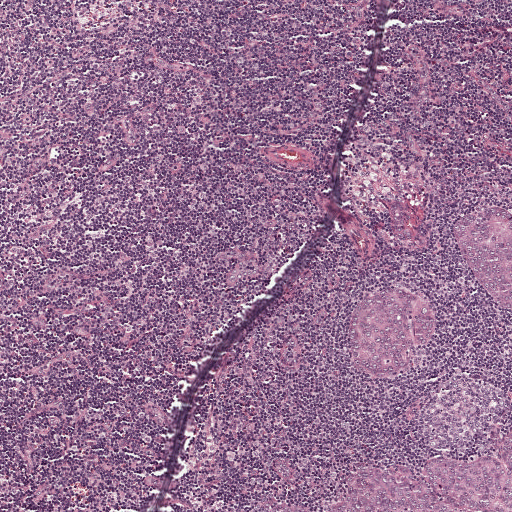
A 1-mm field of an H&E-stained sentinel lymph node from a breast-cancer patient (whole-slide image), shown at about 5×.
Question: Which parts of this field are metastatic tumour? Answer with the outline of each region, in pixels.
Answer: Outlines of four tumour regions, largest first (closed clockwise paths, crop pixels): region 1: (511, 435), (511, 511), (257, 511), (265, 503), (275, 501), (314, 506), (333, 502), (360, 460), (380, 465), (410, 465), (439, 455), (478, 456), (488, 454); region 2: (388, 285), (417, 291), (426, 298), (434, 318), (432, 341), (422, 361), (387, 380), (365, 375), (357, 367), (348, 346), (348, 323), (358, 302); region 3: (486, 206), (510, 208), (511, 313), (498, 307), (476, 287), (452, 236), (459, 218), (467, 213); region 4: (395, 200), (405, 202), (408, 208), (406, 223), (422, 235), (426, 242), (424, 246), (396, 238), (390, 222), (390, 203).
About 10% of this field is tumour.